H&E-stained section of a sentinel lymph node (breast cancer), from a whole-slide image, viewed at about 20×: the field is about 0.23 mm across.
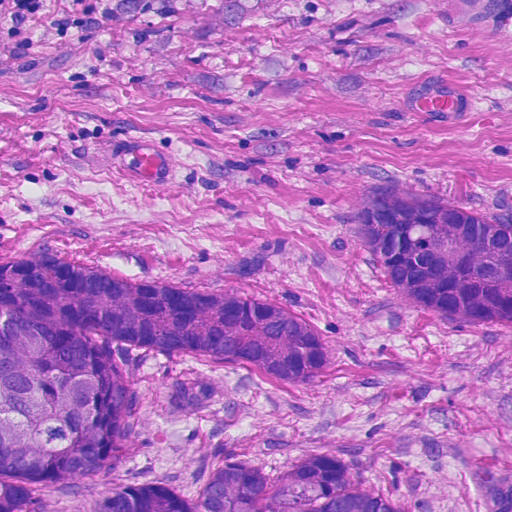
Question: Which parts of this field are metastatic tumour? Answer with the outline of each region, in pixels.
Answer: Outlines of three tumour regions, largest first (closed clockwise paths, crop pixels): region 1: (0, 259), (89, 262), (276, 304), (318, 328), (330, 368), (304, 382), (108, 347), (122, 450), (83, 481), (38, 492), (22, 511), (0, 511); region 2: (370, 182), (406, 182), (511, 226), (511, 334), (437, 315), (404, 300), (378, 276), (356, 247), (348, 211); region 3: (303, 452), (348, 462), (350, 483), (394, 500), (408, 511), (105, 511), (110, 486).
The annotated tumour makes up about 25% of the crop.